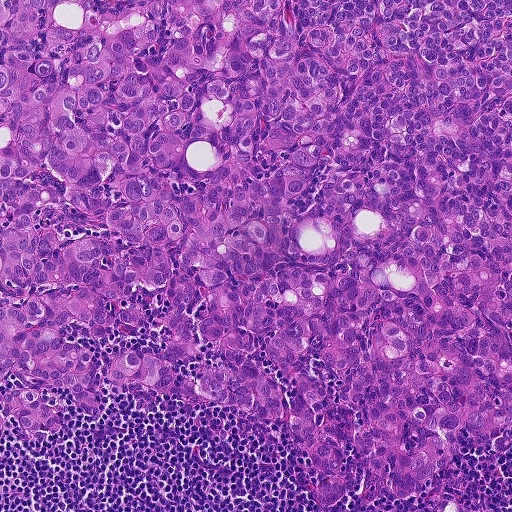
A 0.46-mm field of an H&E-stained sentinel lymph node from a breast-cancer patient (whole-slide image), shown at about 10×.
Metastatic tumour is annotated in this field.
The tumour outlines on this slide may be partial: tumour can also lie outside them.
Tumour region outline (a closed clockwise path, crop pixels): (0, 0), (511, 0), (511, 442), (494, 454), (466, 425), (424, 484), (431, 502), (486, 511), (413, 511), (429, 505), (423, 491), (378, 495), (356, 447), (348, 490), (330, 507), (284, 420), (96, 380), (96, 416), (83, 418), (65, 388), (55, 433), (19, 433), (14, 416), (4, 438).
About 85% of the image area is annotated as tumour.